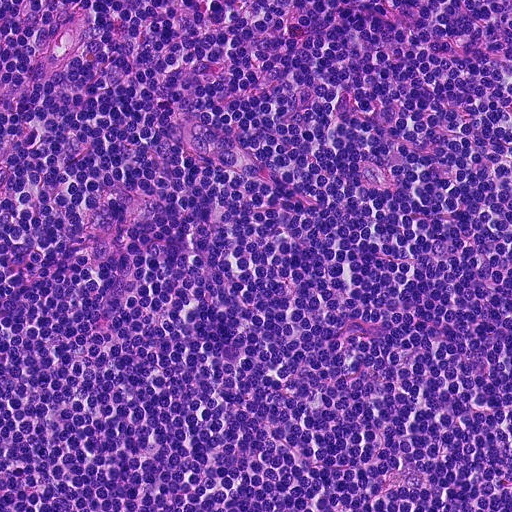
A 0.23-mm field of an H&E-stained sentinel lymph node from a breast-cancer patient (whole-slide image), shown at about 20×.